Question: 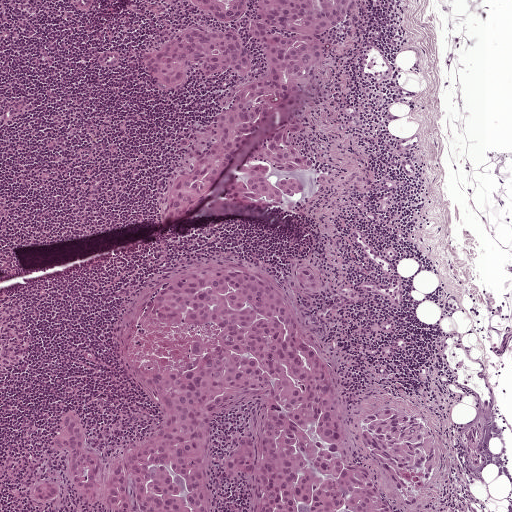
This is a crop of a whole-slide image: an H&E-stained breast-cancer sentinel lymph node section at roughly 5× magnification (the crop spans about 1 mm).
About how much of this crop is taken up by metastatic carcinoma?

Choices:
 (A) about 50% or more
 (B) about 25% to 45%
 (C) about 10% to 20%
 (D) about 5% or less
 (E) none: no tumour is outlined

Answer: (B) about 25% to 45%
About 35% of the field is tumour.
Two metastatic tumour regions, each outlined as a closed clockwise path in crop pixels (x, y), largest first: region 1: (240, 258), (291, 289), (310, 258), (325, 282), (299, 317), (346, 394), (438, 432), (444, 477), (419, 511), (243, 511), (219, 462), (263, 419), (248, 396), (212, 422), (210, 511), (25, 498), (70, 466), (57, 414), (71, 408), (120, 461), (156, 433), (114, 338), (129, 294), (180, 263); region 2: (173, 0), (354, 0), (323, 38), (300, 144), (317, 156), (324, 196), (286, 212), (245, 205), (166, 225), (160, 186), (181, 144), (244, 82), (232, 68), (207, 82), (194, 64), (179, 90), (159, 92), (142, 56), (192, 23), (240, 27), (249, 72), (265, 67), (241, 25).
Question: 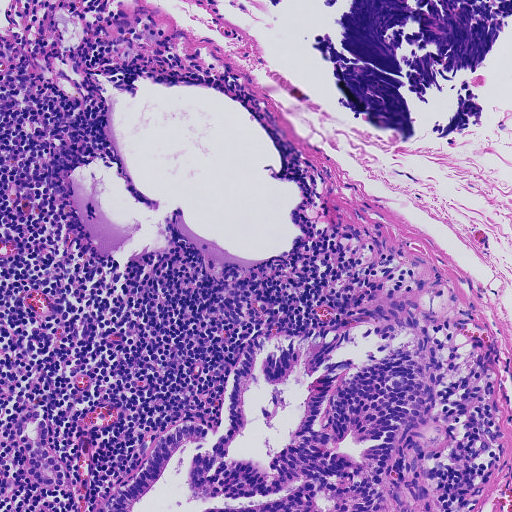
H&E-stained section of a sentinel lymph node (breast cancer), from a whole-slide image, viewed at about 10×: the field is about 0.46 mm across.
About how much of this crop is taken up by metastatic carcinoma?

Choices:
 (A) about 5% or less
 (B) about 10% to 20%
 (C) none: no tumour is outlined
 (D) about 25% to 45%
 (E) about 50% or more

Answer: (B) about 10% to 20%
About 20% of the field is tumour.
Boundaries of two metastatic tumour regions, simplified and listed clockwise, largest first: region 1: (426, 275), (432, 284), (419, 308), (441, 366), (440, 421), (450, 437), (434, 470), (438, 509), (106, 508), (163, 433), (180, 421), (216, 434), (227, 382), (257, 334), (326, 328); region 2: (40, 411), (48, 424), (45, 439), (64, 464), (68, 479), (56, 488), (41, 488), (29, 478), (25, 449), (14, 437), (12, 422), (24, 412).
Question: 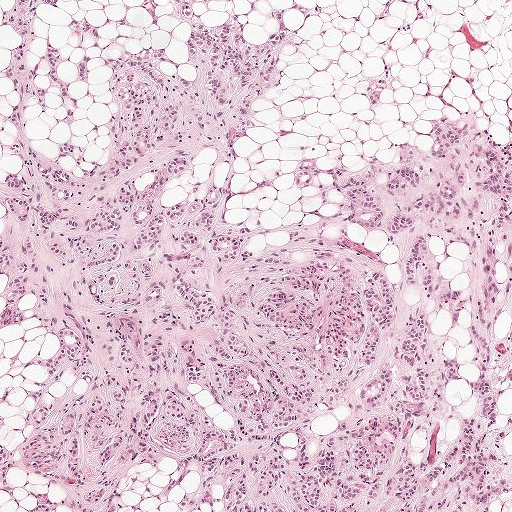
H&E-stained section of a sentinel lymph node (breast cancer), from a whole-slide image, viewed at about 5×: the field is about 1 mm across.
About how much of this crop is taken up by metastatic carcinoma?

Choices:
 (A) about 10% to 20%
 (B) about 25% to 45%
 (C) none: no tumour is outlined
 (D) about 50% or more
 (E) about 5% or less

Answer: (D) about 50% or more
About 80% of the field is tumour.
Four metastatic tumour regions, each outlined as a closed clockwise path in crop pixels (x, y), largest first: region 1: (12, 0), (58, 0), (27, 62), (50, 41), (78, 100), (65, 126), (30, 99), (35, 147), (102, 161), (105, 61), (159, 46), (192, 79), (174, 3), (256, 41), (283, 8), (228, 180), (244, 254), (319, 201), (303, 160), (362, 170), (438, 117), (511, 151), (493, 511), (0, 511); region 2: (373, 78), (385, 80), (385, 90), (380, 95), (380, 100), (383, 103), (374, 109), (370, 109), (366, 99), (360, 94); region 3: (83, 15), (88, 23), (98, 28), (101, 38), (97, 39), (69, 32), (68, 25), (75, 20), (82, 18); region 4: (84, 55), (90, 56), (91, 61), (88, 66), (90, 82), (81, 86), (77, 86), (78, 74), (75, 63).
Question: 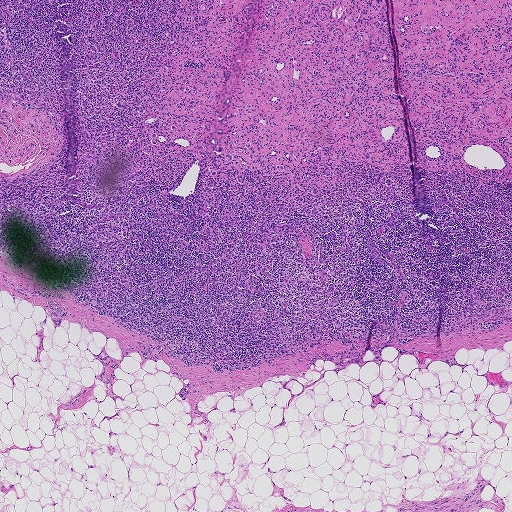
Lymph node section stained with H&E, from a whole-slide image of a breast-cancer sentinel node. Magnification about 2.5×, about 1.9 mm across the frame.
About how much of this crop is taken up by metastatic carcinoma?

Choices:
 (A) none: no tumour is outlined
 (B) about 25% to 45%
 (C) about 5% or less
 (D) about 10% to 20%
 (E) about 50% or more

Answer: (C) about 5% or less
The outlined metastatic tumour's edge, as a closed clockwise path of 14 points: (226, 154), (230, 154), (232, 156), (233, 159), (236, 160), (239, 162), (239, 165), (237, 166), (234, 164), (232, 161), (229, 162), (226, 161), (224, 158), (225, 156).
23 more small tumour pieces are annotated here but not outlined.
Under 5% of the field is tumour.